Image:
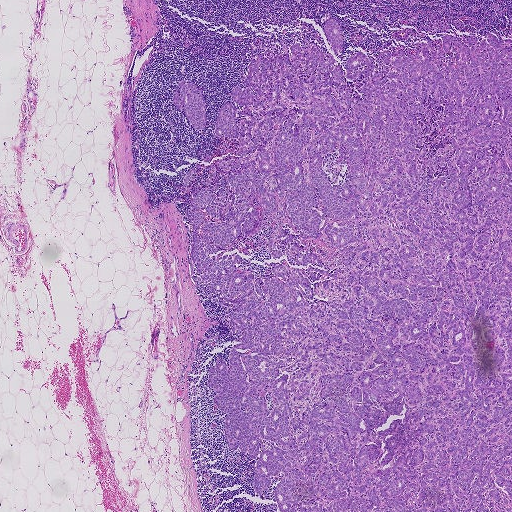
Lymph node section stained with H&E, from a whole-slide image of a breast-cancer sentinel node. Magnification about 2.5×, about 1.9 mm across the frame.
Question:
Trace the edge of each tumour region in this crop, as (x, y) pixel points.
Answer:
Outlines of two tumour regions, largest first (closed clockwise paths, crop pixels): region 1: (333, 18), (343, 71), (360, 51), (511, 36), (511, 511), (279, 511), (280, 480), (254, 495), (257, 457), (227, 445), (208, 372), (241, 342), (231, 310), (196, 295), (180, 186), (236, 156), (235, 141), (220, 152), (218, 109), (283, 39), (328, 53); region 2: (184, 79), (198, 86), (203, 97), (206, 117), (206, 125), (201, 131), (194, 129), (184, 111), (176, 108), (172, 101), (173, 89), (177, 88), (180, 81).
Tumour covers about 55% of the frame.